Lymph node section stained with H&E, from a whole-slide image of a breast-cancer sentinel node. Magnification about 20×, about 0.25 mm across the frame.
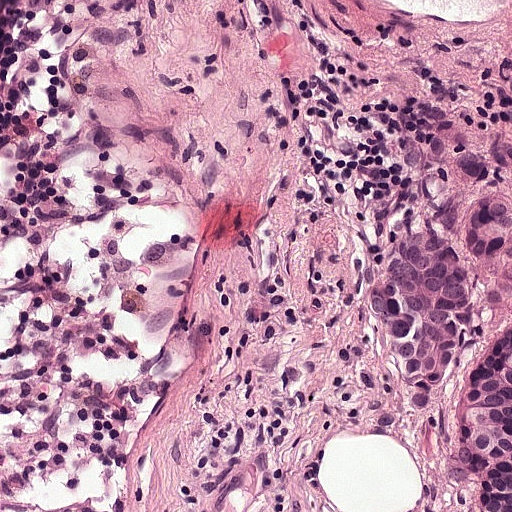
Question: Where is the metastatic tumour in this field? Give each region's outline as (x, y) pixel points.
Answer: Tumour region outline (a closed clockwise path, crop pixels): (511, 142), (511, 511), (388, 511), (400, 502), (464, 492), (464, 458), (448, 404), (368, 370), (346, 324), (350, 254), (360, 242), (432, 211), (484, 150).
The annotated tumour makes up about 15% of the crop.